Image:
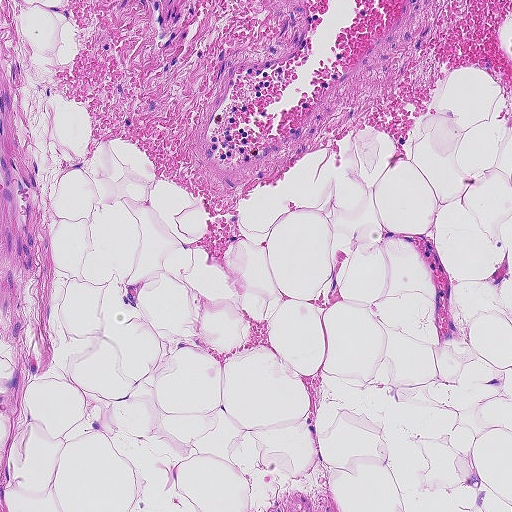
This is a crop of a whole-slide image: an H&E-stained breast-cancer sentinel lymph node section at roughly 10× magnification (the crop spans about 0.46 mm).
Question:
Does this lymph node field contain metastatic tumour?
Answer:
No, this field holds no outlined metastasis.